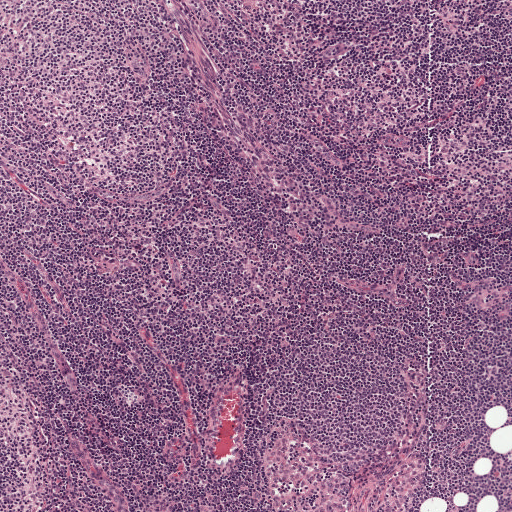
H&E-stained section of a sentinel lymph node (breast cancer), from a whole-slide image, viewed at about 5×: the field is about 1 mm across.